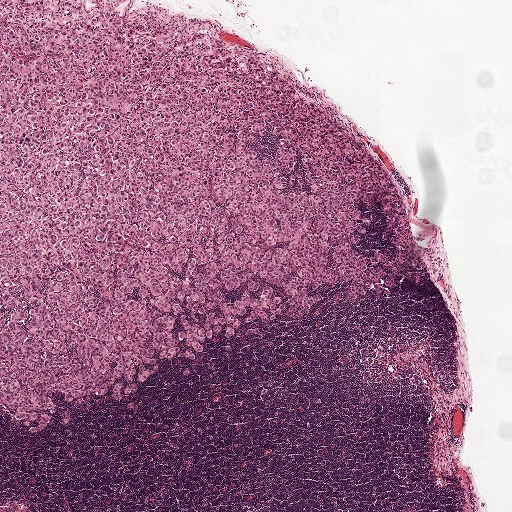
This is a crop of a whole-slide image: an H&E-stained breast-cancer sentinel lymph node section at roughly 2.5× magnification (the crop spans about 2.0 mm).
The outlined metastatic tumour's edge, as a closed clockwise path of 17 points: (0, 0), (122, 0), (193, 23), (290, 70), (388, 167), (418, 244), (413, 280), (383, 298), (329, 306), (303, 326), (207, 348), (193, 365), (166, 369), (129, 405), (94, 404), (50, 437), (0, 417).
About 50% of the image area is annotated as tumour.